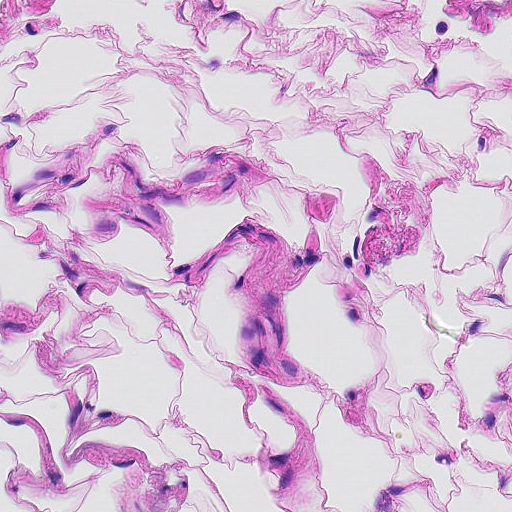
This is a crop of a whole-slide image: an H&E-stained breast-cancer sentinel lymph node section at roughly 20× magnification (the crop spans about 0.23 mm).
Question: Does this lymph node field contain metastatic tumour?
Answer: No. No metastatic tumour is outlined in this field.

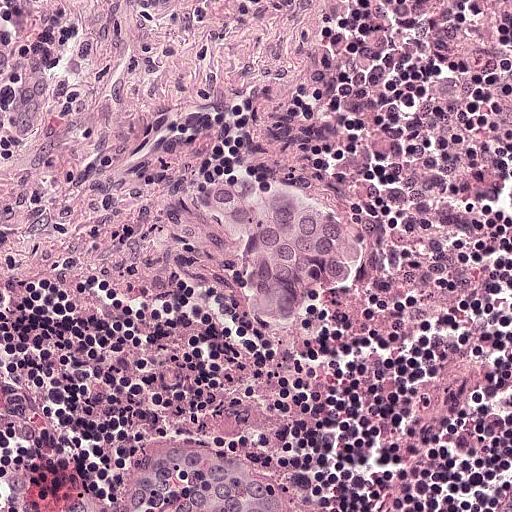
Lymph node section stained with H&E, from a whole-slide image of a breast-cancer sentinel node. Magnification about 20×, about 0.25 mm across the frame.
Question: Does this lymph node field contain metastatic tumour?
Answer: Yes.
The outlined metastatic tumour's edge, as a closed clockwise path of 14 points: (247, 165), (289, 176), (304, 190), (369, 222), (364, 283), (350, 295), (324, 296), (276, 335), (256, 333), (236, 299), (230, 248), (189, 224), (188, 184), (213, 166).
About 5% of this field is tumour.

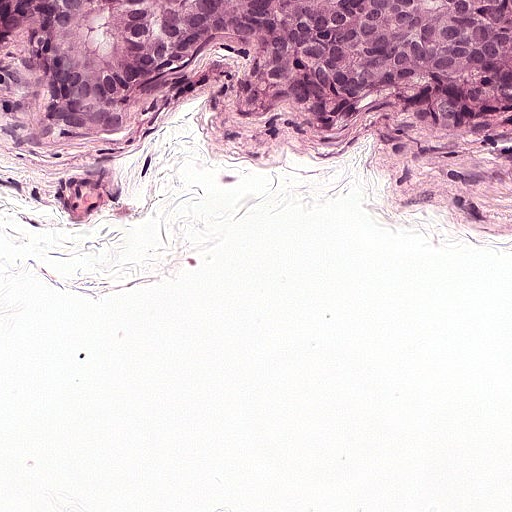
This is a crop of a whole-slide image: an H&E-stained breast-cancer sentinel lymph node section at roughly 20× magnification (the crop spans about 0.25 mm).
Question: Does this lymph node field contain metastatic tumour?
Answer: Yes.
The outlined metastatic tumour's edge, as a closed clockwise path of 16 points: (511, 0), (511, 155), (444, 157), (396, 138), (380, 138), (374, 154), (346, 154), (221, 110), (216, 88), (200, 78), (155, 98), (100, 146), (64, 151), (34, 138), (24, 90), (34, 1).
The annotated tumour makes up about 25% of the crop.

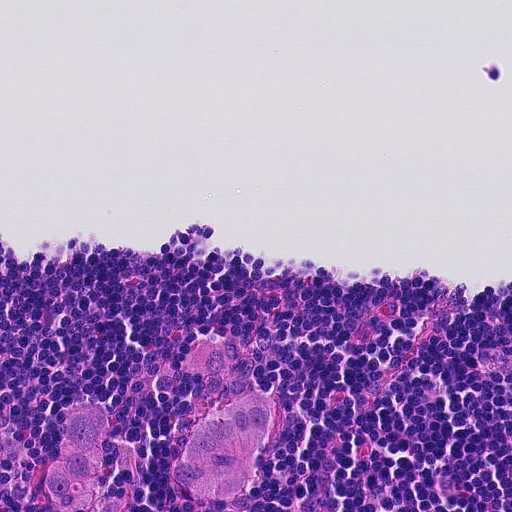
Lymph node section stained with H&E, from a whole-slide image of a breast-cancer sentinel node. Magnification about 20×, about 0.23 mm across the frame.
Question: Does this lymph node field contain metastatic tumour?
Answer: Yes.
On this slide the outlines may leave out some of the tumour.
Outlines of two tumour regions, largest first (closed clockwise paths, crop pixels): region 1: (246, 398), (278, 407), (272, 441), (256, 455), (250, 488), (218, 498), (184, 496), (178, 468), (188, 435), (214, 412); region 2: (86, 400), (107, 400), (108, 437), (102, 474), (87, 508), (68, 511), (51, 503), (42, 511), (34, 511), (48, 494), (51, 458), (66, 408).
The annotated tumour makes up about 5% of the crop.